Question: 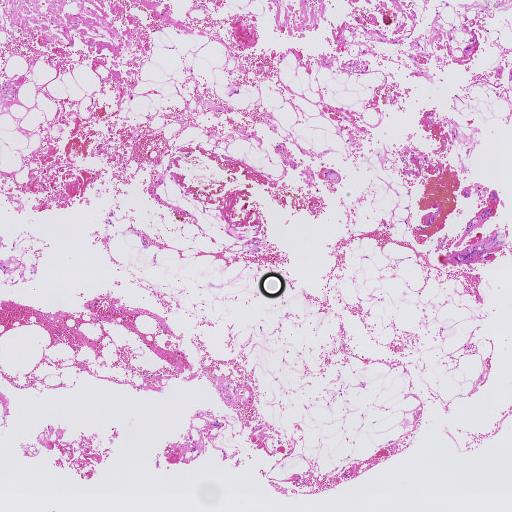
Which magnification is this H&E lymph node field most likely shown at?

Choices:
 (A) about 20×
 (B) about 10×
 (C) about 2.5×
 (D) about 5×
 (E) about 40×

Answer: (C) about 2.5×
This is a crop of a whole-slide image: an H&E-stained breast-cancer sentinel lymph node section at roughly 2.5× magnification (the crop spans about 1.9 mm).